Question: 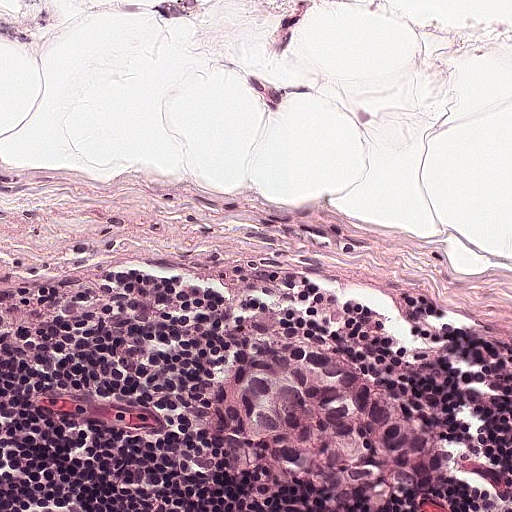
H&E-stained section of a sentinel lymph node (breast cancer), from a whole-slide image, viewed at about 20×: the field is about 0.25 mm across.
What fraction of the image area is metastatic tumour?

Choices:
 (A) about 10% to 20%
 (B) about 50% or more
 (C) about 5% or less
 (D) none: no tumour is outlined
 (E) about 25% to 45%

Answer: (A) about 10% to 20%
About 10% of the field is tumour.
Tumour region outline (a closed clockwise path, crop pixels): (300, 335), (326, 338), (388, 372), (424, 410), (457, 462), (447, 488), (394, 511), (358, 511), (320, 470), (250, 414), (240, 385), (244, 362), (256, 346).